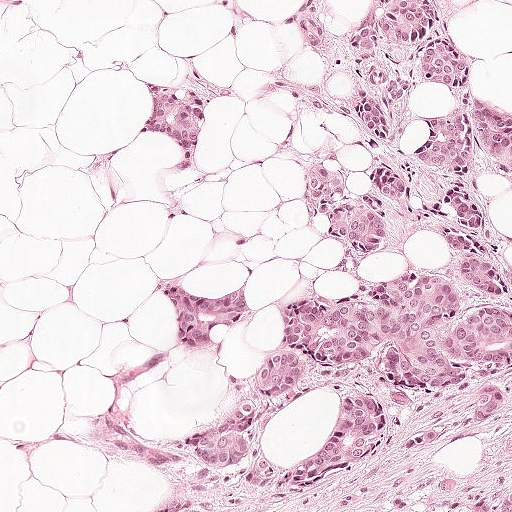
H&E-stained section of a sentinel lymph node (breast cancer), from a whole-slide image, viewed at about 10×: the field is about 0.5 mm across.
Question: Show where the tumour is in this image.
Answer: Boundaries of three metastatic tumour regions, simplified and listed clockwise, largest first: region 1: (365, 0), (438, 0), (474, 98), (511, 106), (511, 173), (477, 176), (508, 258), (511, 511), (154, 511), (190, 472), (186, 436), (273, 342), (282, 299), (400, 277), (448, 253), (442, 230), (354, 248), (306, 214), (320, 147), (368, 180), (340, 44); region 2: (161, 280), (169, 280), (189, 290), (218, 292), (231, 284), (244, 282), (250, 306), (238, 318), (218, 321), (218, 326), (227, 330), (210, 347), (180, 347), (178, 345), (176, 318), (165, 299), (156, 295), (157, 282); region 3: (157, 78), (180, 82), (198, 92), (198, 100), (202, 113), (199, 135), (187, 153), (164, 135), (140, 135), (150, 121), (151, 116), (151, 99), (145, 82).
About 40% of the image area is annotated as tumour.